Image:
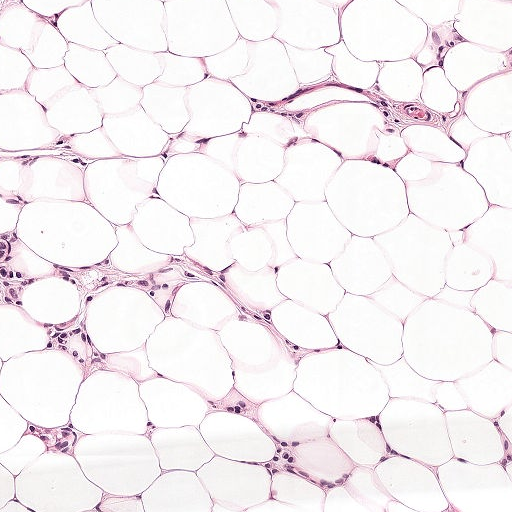
H&E-stained section of a sentinel lymph node (breast cancer), from a whole-slide image, viewed at about 10×: the field is about 0.5 mm across.
Question:
Does this lymph node field contain metastatic tumour?
Answer:
Yes.
Outlines of four tumour regions, largest first (closed clockwise paths, crop pixels): region 1: (52, 312), (59, 312), (77, 318), (85, 326), (94, 342), (109, 353), (109, 360), (106, 364), (96, 370), (88, 370), (70, 362), (58, 350), (44, 343), (37, 332), (37, 324); region 2: (20, 420), (71, 422), (82, 427), (80, 442), (70, 454), (58, 452), (35, 441), (30, 436), (28, 429); region 3: (0, 227), (10, 228), (13, 232), (9, 254), (10, 267), (15, 271), (27, 276), (24, 290), (14, 306), (0, 310); region 4: (511, 35), (511, 67), (503, 64), (505, 64), (505, 63), (503, 60), (502, 55), (504, 40).
The annotated tumour makes up under 5% of the crop.